Question: 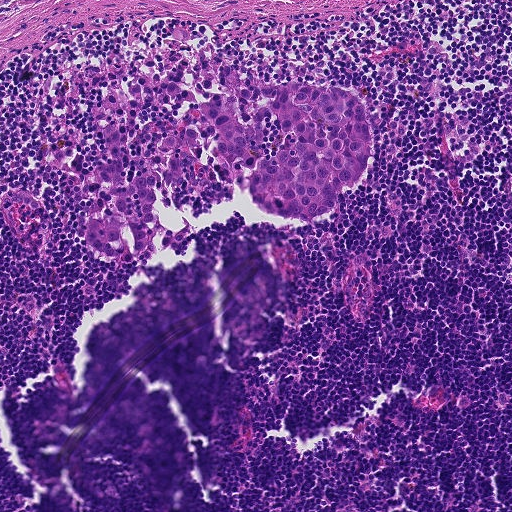
A 0.46-mm field of an H&E-stained sentinel lymph node from a breast-cancer patient (whole-slide image), shown at about 10×.
Estimate the proportion of this field that is metastatic tumour.

Choices:
 (A) none: no tumour is outlined
 (B) about 25% to 45%
 (C) about 10% to 20%
 (D) about 50% or more
 (E) about 5% or less

Answer: (C) about 10% to 20%
About 10% of the field is tumour.
Metastatic tumour outline, simplified to 23 points and listed clockwise in crop pixels (x, y): (230, 69), (247, 88), (359, 96), (366, 166), (334, 208), (312, 222), (251, 202), (240, 186), (154, 188), (165, 227), (188, 229), (178, 252), (131, 262), (94, 252), (84, 230), (106, 149), (100, 124), (120, 133), (127, 183), (179, 117), (163, 88), (222, 88), (218, 70).